Image:
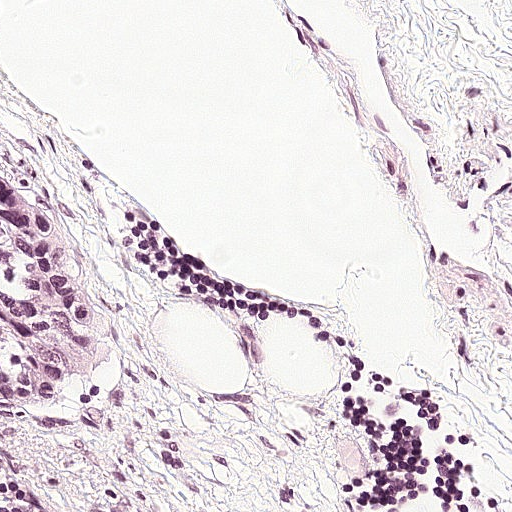
This is a crop of a whole-slide image: an H&E-stained breast-cancer sentinel lymph node section at roughly 20× magnification (the crop spans about 0.25 mm).
Question:
Which parts of this field are metastatic tumour?
Answer:
Tumour region outline (a closed clockwise path, crop pixels): (0, 157), (22, 190), (61, 214), (70, 264), (95, 289), (102, 332), (88, 404), (54, 422), (26, 422), (3, 412).
The annotated tumour makes up about 5% of the crop.